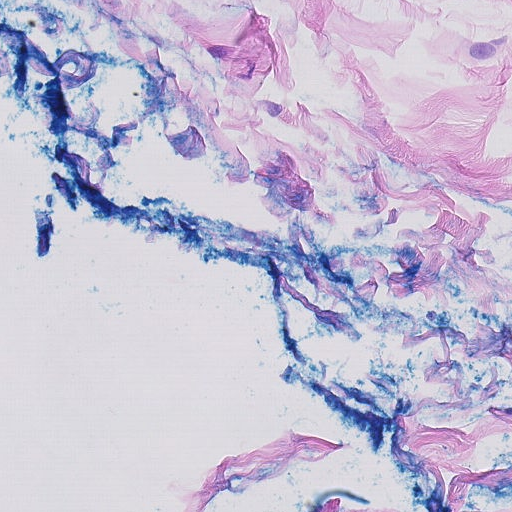
This is a crop of a whole-slide image: an H&E-stained breast-cancer sentinel lymph node section at roughly 20× magnification (the crop spans about 0.23 mm).